Question: 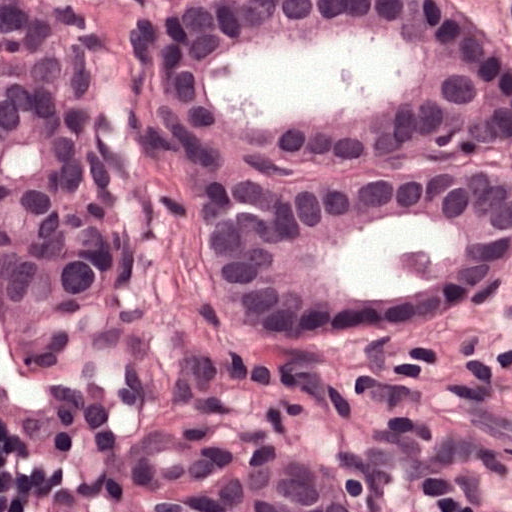
About what magnification does this crop show?

Choices:
 (A) about 10×
 (B) about 5×
 (C) about 2.5×
 (D) about 40×
 (E) about 20×

Answer: (D) about 40×
Lymph node section stained with H&E, from a whole-slide image of a breast-cancer sentinel node. Magnification about 40×, about 0.12 mm across the frame.
Boundaries of three metastatic tumour regions, simplified and listed clockwise, largest first: region 1: (175, 0), (476, 0), (511, 26), (511, 303), (440, 333), (350, 346), (264, 351), (228, 342), (178, 273), (130, 21); region 2: (1, 0), (36, 0), (79, 21), (137, 197), (134, 258), (33, 328), (0, 298); region 3: (152, 427), (241, 453), (229, 473), (235, 468), (265, 466), (313, 474), (351, 511), (222, 511), (211, 485), (224, 476), (166, 494), (129, 483), (121, 449).
Tumour covers about 60% of the frame.